Lymph node section stained with H&E, from a whole-slide image of a breast-cancer sentinel node. Magnification about 5×, about 1 mm across the frame.
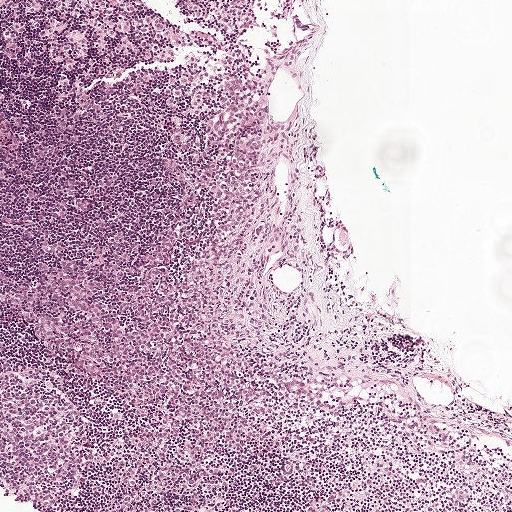
Tumour region outline (a closed clockwise path, crop pixels): (235, 71), (270, 88), (279, 106), (262, 185), (208, 287), (205, 318), (298, 373), (310, 388), (307, 400), (291, 398), (225, 429), (207, 426), (182, 405), (110, 394), (19, 331), (8, 292), (35, 262), (123, 234), (156, 240), (190, 218), (213, 172), (222, 89).
Tumour covers about 15% of the frame.